Image:
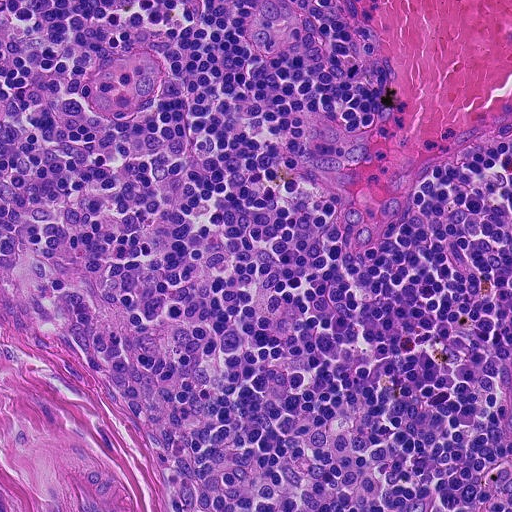
This is a crop of a whole-slide image: an H&E-stained breast-cancer sentinel lymph node section at roughly 20× magnification (the crop spans about 0.23 mm).
Question:
Does this lymph node field contain metastatic tumour?
Answer:
No, this field holds no outlined metastasis.